Question: 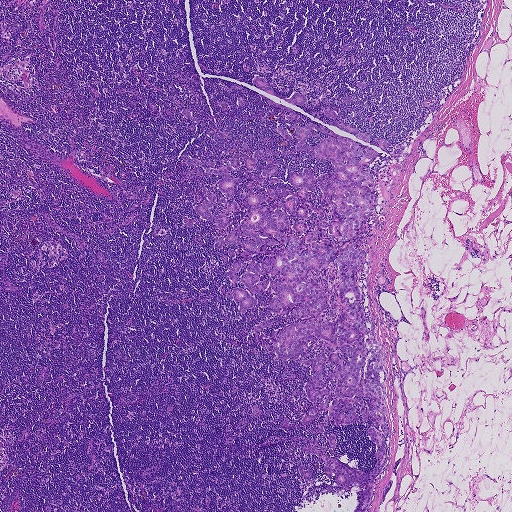
At roughly what magnification is this field shown?

Choices:
 (A) about 10×
 (B) about 2.5×
 (C) about 5×
 (D) about 40×
 (E) about 20×

Answer: (B) about 2.5×
H&E-stained section of a sentinel lymph node (breast cancer), from a whole-slide image, viewed at about 2.5×: the field is about 1.9 mm across.
One annotated tumour region covers about 15% of the frame and lies mostly in its right half.
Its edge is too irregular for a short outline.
The annotated tumour makes up about 15% of the crop.